Question: 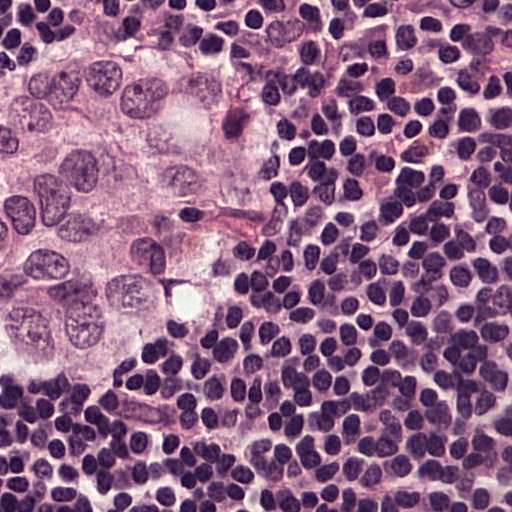
About what magnification does this crop show?

Choices:
 (A) about 40×
 (B) about 10×
 (C) about 2.5×
 (D) about 5×
 (E) about 20×

Answer: (A) about 40×
Lymph node section stained with H&E, from a whole-slide image of a breast-cancer sentinel node. Magnification about 40×, about 0.12 mm across the frame.
The outlined metastatic tumour's edge, as a closed clockwise path of 12 points: (77, 43), (224, 56), (226, 70), (258, 92), (272, 160), (252, 221), (179, 286), (156, 343), (109, 375), (60, 374), (0, 344), (0, 91).
About 25% of the image area is annotated as tumour.